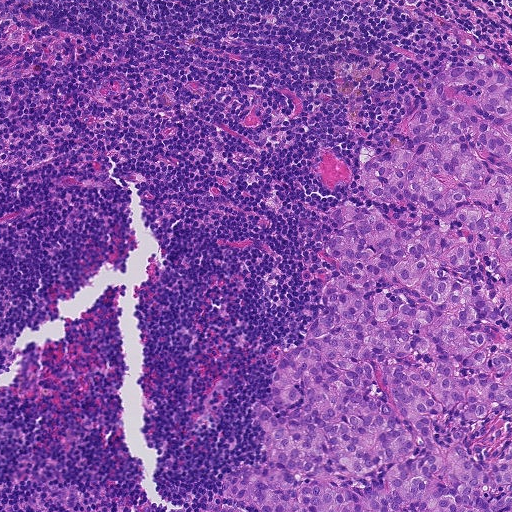
H&E-stained section of a sentinel lymph node (breast cancer), from a whole-slide image, viewed at about 10×: the field is about 0.46 mm across.
Metastatic tumour outline, simplified to 16 points and listed clockwise in crop pixels (x, y): (469, 65), (509, 73), (511, 511), (214, 511), (225, 470), (264, 464), (248, 410), (258, 398), (272, 407), (270, 362), (318, 309), (325, 212), (370, 202), (358, 164), (394, 147), (432, 77).
About 35% of this field is tumour.